Image:
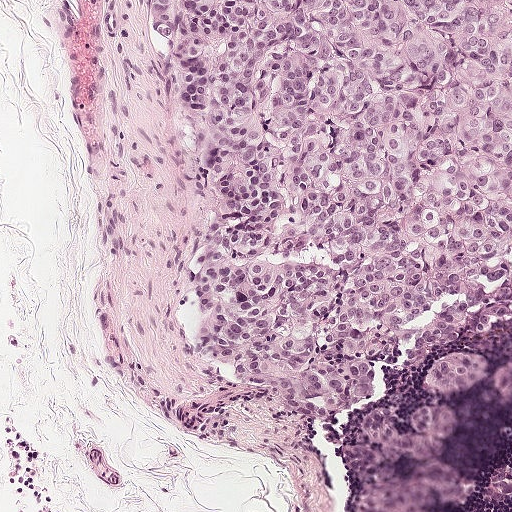
Lymph node section stained with H&E, from a whole-slide image of a breast-cancer sentinel node. Magnification about 10×, about 0.5 mm across the frame.
Question:
Does this lymph node field contain metastatic tumour?
Answer:
Yes.
The outlined metastatic tumour's edge, as a closed clockwise path of 18 points: (144, 0), (511, 0), (511, 255), (503, 261), (511, 317), (431, 348), (405, 325), (391, 360), (371, 364), (360, 399), (327, 425), (198, 358), (194, 271), (215, 198), (188, 167), (192, 121), (168, 94), (164, 46).
The annotated tumour makes up about 45% of the crop.